Lymph node section stained with H&E, from a whole-slide image of a breast-cancer sentinel node. Magnification about 2.5×, about 2.0 mm across the frame.
Question: 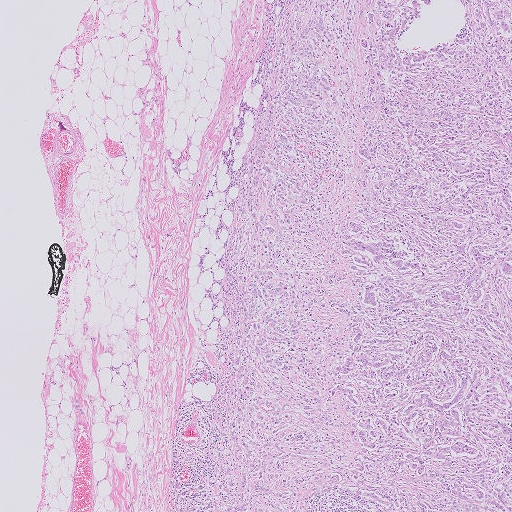
What fraction of the image area is metastatic tumour?

Choices:
 (A) none: no tumour is outlined
 (B) about 5% or less
 (C) about 25% to 45%
 (D) about 50% or more
 (E) about 10% to 20%

Answer: (D) about 50% or more
About 55% of the field is tumour.
One metastatic tumour region; its boundary, reduced to 9 corners and listed clockwise: (511, 0), (511, 511), (175, 511), (203, 461), (230, 360), (229, 230), (256, 149), (263, 45), (280, 5).